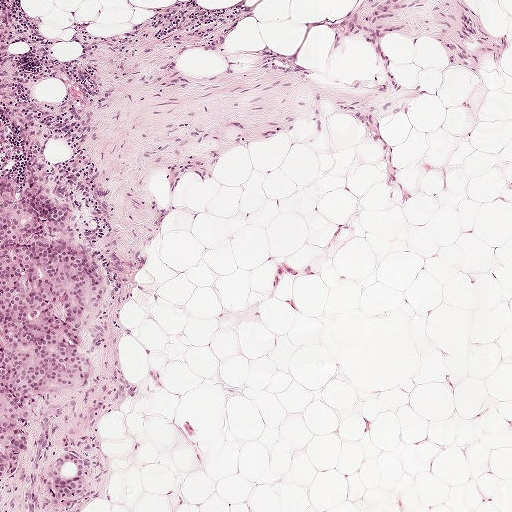
A 1-mm field of an H&E-stained sentinel lymph node from a breast-cancer patient (whole-slide image), shown at about 5×.
Metastatic tumour is annotated in this field.
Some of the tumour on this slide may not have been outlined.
Outlines of two tumour regions, largest first (closed clockwise paths, crop pixels): region 1: (0, 176), (67, 205), (74, 237), (110, 283), (87, 344), (93, 378), (86, 386), (44, 394), (34, 415), (31, 450), (19, 466), (4, 473), (0, 497); region 2: (74, 451), (86, 459), (90, 466), (86, 489), (80, 501), (74, 506), (60, 510), (55, 501), (46, 492), (49, 471), (61, 454).
About 10% of the image area is annotated as tumour.